A 1-mm field of an H&E-stained sentinel lymph node from a breast-cancer patient (whole-slide image), shown at about 5×.
Image:
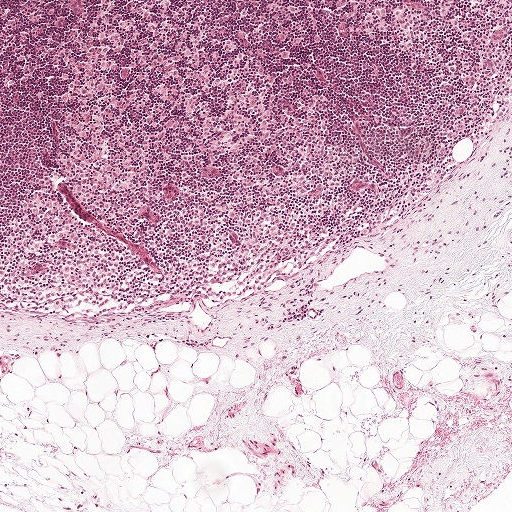
Question:
Does this lymph node field contain metastatic tumour?
Answer:
No: no metastatic tumour is outlined anywhere in this field.